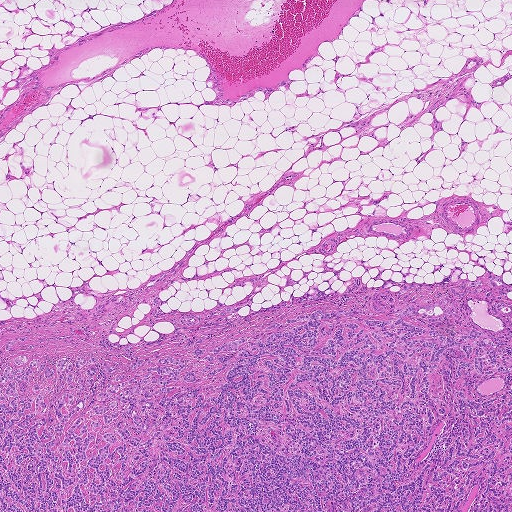
This is a crop of a whole-slide image: an H&E-stained breast-cancer sentinel lymph node section at roughly 2.5× magnification (the crop spans about 1.9 mm).
Metastatic tumour is annotated in this field.
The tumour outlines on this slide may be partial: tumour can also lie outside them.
Boundaries of three metastatic tumour regions, simplified and listed clockwise, largest first: region 1: (493, 276), (510, 320), (511, 511), (0, 511), (0, 368), (15, 337), (55, 369), (91, 352), (125, 364), (129, 344), (188, 359), (195, 381), (167, 385), (205, 401), (225, 370), (200, 371), (203, 336), (205, 352), (317, 309), (389, 316); region 2: (316, 283), (318, 294), (320, 296), (318, 299), (311, 300), (307, 297), (306, 294), (313, 285); region 3: (240, 305), (239, 309), (226, 316), (222, 316), (220, 313), (223, 311), (223, 309), (226, 307).
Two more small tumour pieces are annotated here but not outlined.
The annotated tumour makes up about 35% of the crop.